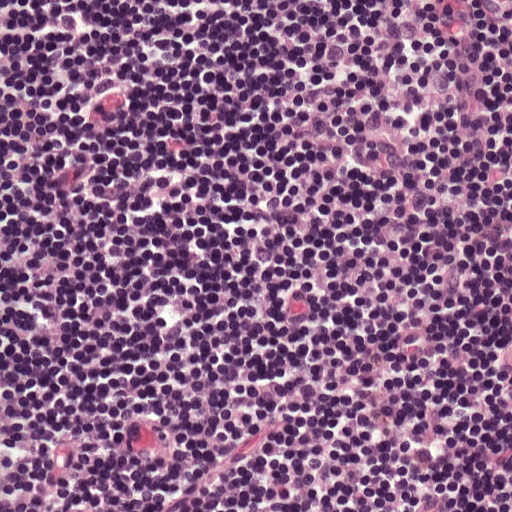
H&E-stained section of a sentinel lymph node (breast cancer), from a whole-slide image, viewed at about 20×: the field is about 0.25 mm across.